Lymph node section stained with H&E, from a whole-slide image of a breast-cancer sentinel node. Magnification about 5×, about 0.93 mm across the frame.
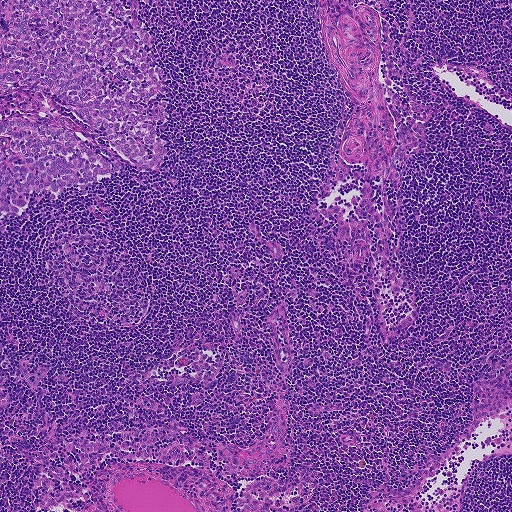
The outlined metastatic tumour's edge, as a closed clockwise path of 24 points: (0, 0), (114, 0), (128, 7), (158, 36), (154, 61), (166, 71), (166, 92), (152, 99), (166, 101), (154, 140), (163, 140), (166, 156), (149, 171), (135, 165), (49, 96), (25, 115), (71, 130), (123, 167), (90, 185), (61, 188), (54, 200), (31, 193), (26, 208), (0, 220).
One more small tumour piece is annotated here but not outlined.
About 10% of the image area is annotated as tumour.